Question: 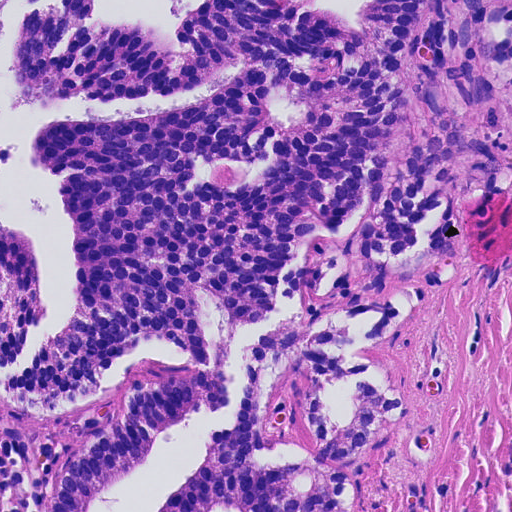
At roughly what magnification is this field shown?

Choices:
 (A) about 5×
 (B) about 2.5×
 (C) about 20×
 (D) about 40×
 (E) about 10×

Answer: (C) about 20×
A 0.23-mm field of an H&E-stained sentinel lymph node from a breast-cancer patient (whole-slide image), shown at about 20×.
Tumour region outline (a closed clockwise path, crop pixels): (0, 0), (511, 0), (511, 190), (494, 225), (425, 269), (390, 334), (356, 352), (398, 374), (404, 411), (352, 466), (354, 508), (51, 511), (70, 460), (120, 416), (126, 386), (186, 376), (193, 361), (146, 342), (106, 392), (46, 418), (0, 399).
The annotated tumour makes up about 85% of the crop.